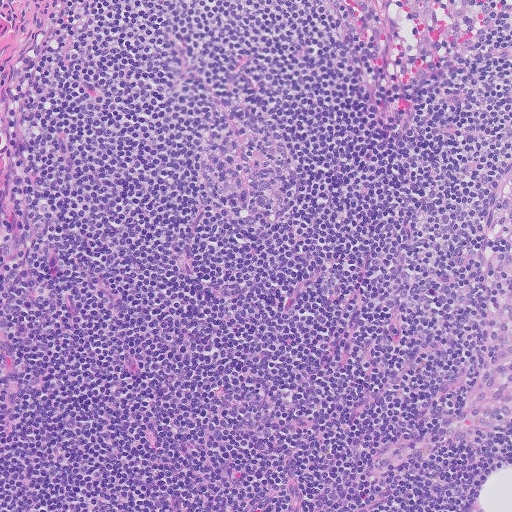
Lymph node section stained with H&E, from a whole-slide image of a breast-cancer sentinel node. Magnification about 10×, about 0.51 mm across the frame.